Lymph node section stained with H&E, from a whole-slide image of a breast-cancer sentinel node. Magnification about 20×, about 0.25 mm across the frame.
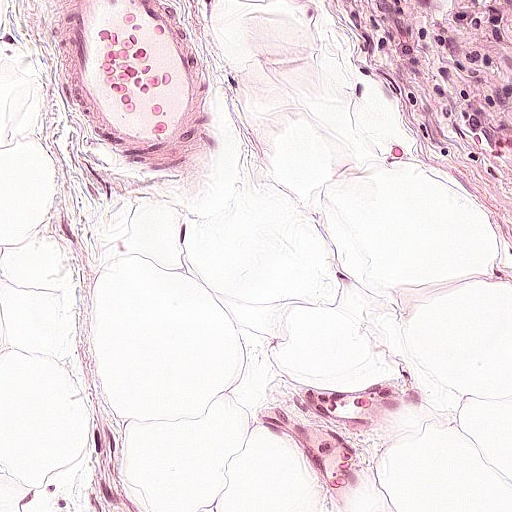
Metastatic tumour outline, simplified to 6 points and listed clockwise in crop pixels (x, y): (342, 0), (511, 0), (511, 183), (498, 175), (465, 116), (358, 46).
About 5% of this field is tumour.